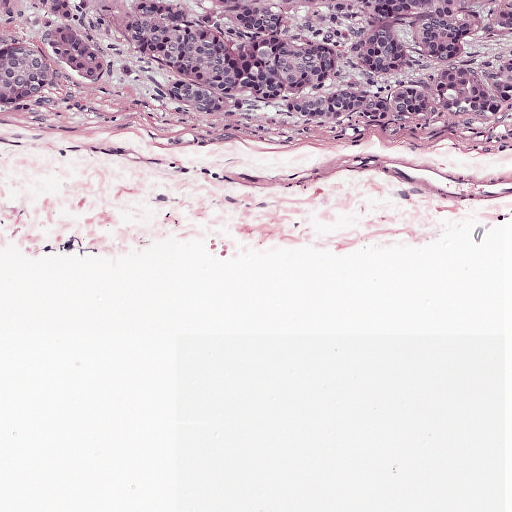
This is a crop of a whole-slide image: an H&E-stained breast-cancer sentinel lymph node section at roughly 10× magnification (the crop spans about 0.5 mm).
Metastatic tumour outline, simplified to 8 points and listed clockwise in crop pixels (x, y): (0, 0), (511, 0), (511, 129), (397, 138), (176, 112), (72, 85), (36, 114), (0, 110).
The annotated tumour makes up about 25% of the crop.